This is a crop of a whole-slide image: an H&E-stained breast-cancer sentinel lymph node section at roughly 10× magnification (the crop spans about 0.46 mm).
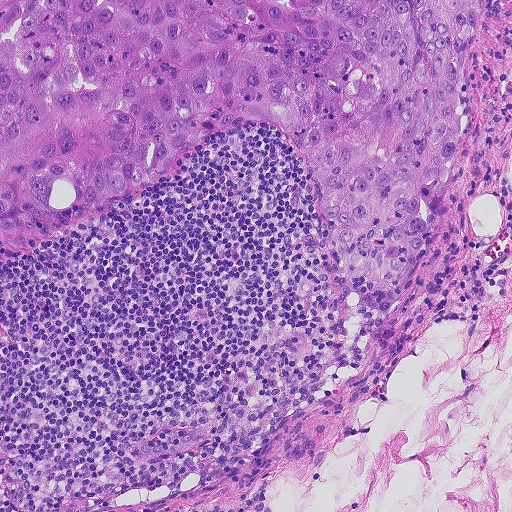
The outlined metastatic tumour's edge, as a closed clockwise path of 12 points: (0, 0), (491, 0), (464, 67), (466, 119), (446, 206), (396, 306), (364, 305), (344, 277), (297, 143), (252, 124), (34, 244), (0, 240).
The annotated tumour makes up about 35% of the crop.